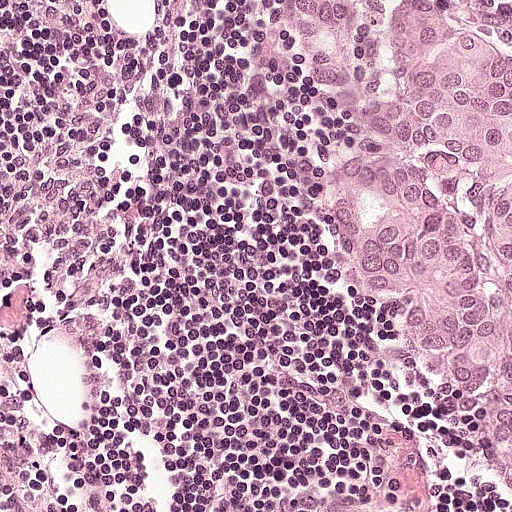
Lymph node section stained with H&E, from a whole-slide image of a breast-cancer sentinel node. Magnification about 20×, about 0.25 mm across the frame.
Metastatic tumour outline, simplified to 12 points and listed clockwise in crop pixels (x, y): (511, 0), (511, 501), (470, 438), (397, 386), (386, 364), (393, 354), (350, 306), (345, 260), (372, 154), (299, 72), (282, 27), (296, 2).
Tumour covers about 25% of the frame.